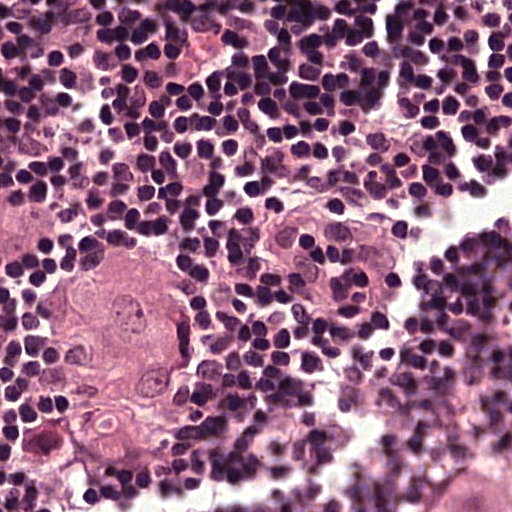
Lymph node section stained with H&E, from a whole-slide image of a breast-cancer sentinel node. Magnification about 40×, about 0.12 mm across the frame.
Metastatic tumour is annotated in this field.
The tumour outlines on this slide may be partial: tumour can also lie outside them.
Outlines of two tumour regions, largest first (closed clockwise paths, crop pixels): region 1: (115, 247), (165, 265), (201, 301), (196, 388), (165, 451), (130, 481), (99, 482), (99, 474), (62, 447), (65, 424), (49, 378), (33, 356), (37, 303); region 2: (0, 180), (2, 185), (11, 189), (13, 196), (34, 205), (43, 216), (55, 223), (65, 248), (59, 260), (34, 278), (20, 305), (16, 328), (2, 344), (0, 349).
The annotated tumour makes up about 15% of the crop.